A 0.5-mm field of an H&E-stained sentinel lymph node from a breast-cancer patient (whole-slide image), shown at about 10×.
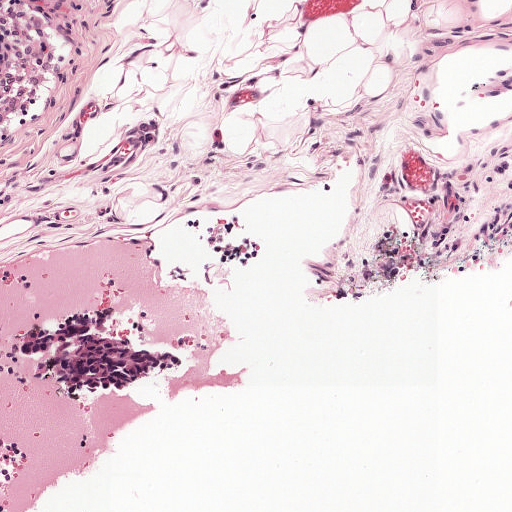
Boundaries of two metastatic tumour regions, simplified and listed clockwise, largest first: region 1: (72, 308), (156, 308), (169, 329), (186, 336), (184, 370), (133, 391), (46, 396), (0, 374), (0, 348), (20, 322); region 2: (234, 238), (252, 239), (263, 249), (256, 263), (238, 268), (219, 263), (213, 246).
About 5% of the image area is annotated as tumour.